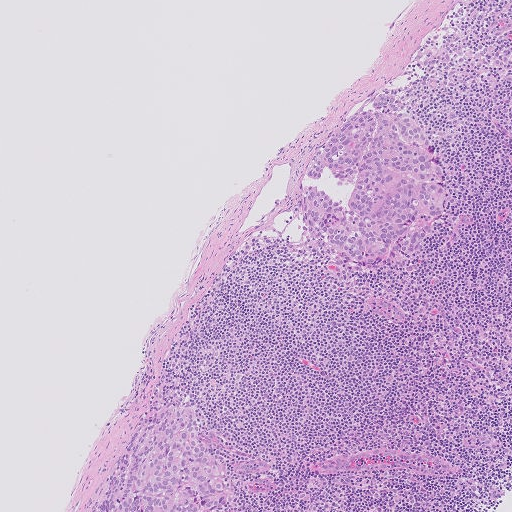
This is a crop of a whole-slide image: an H&E-stained breast-cancer sentinel lymph node section at roughly 5× magnification (the crop spans about 1.0 mm).
Two metastatic tumour regions, each outlined as a closed clockwise path in crop pixels (x, y), largest first: region 1: (397, 95), (401, 106), (426, 129), (443, 172), (438, 219), (418, 248), (378, 270), (320, 255), (302, 225), (304, 178), (314, 157), (364, 103); region 2: (176, 402), (189, 406), (222, 432), (229, 460), (228, 503), (217, 511), (92, 511), (123, 441), (145, 406).
About 10% of this field is tumour.